Question: 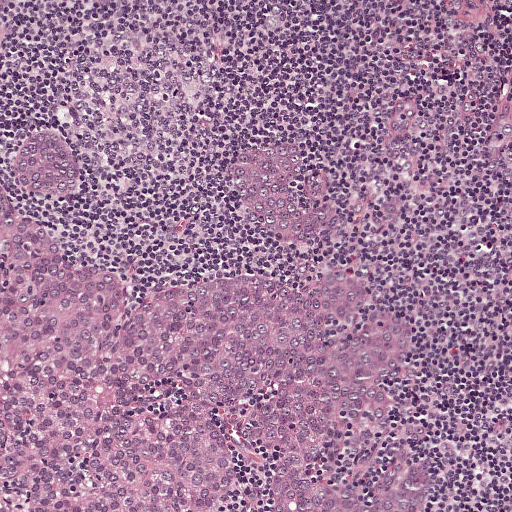
At roughly what magnification is this field shown?

Choices:
 (A) about 40×
 (B) about 5×
 (C) about 10×
 (D) about 2.5×
 (E) about 20×

Answer: (C) about 10×
Lymph node section stained with H&E, from a whole-slide image of a breast-cancer sentinel node. Magnification about 10×, about 0.5 mm across the frame.
Boundaries of four metastatic tumour regions, simplified and listed clockwise, largest first: region 1: (0, 165), (19, 201), (74, 254), (114, 272), (129, 296), (251, 272), (311, 282), (328, 270), (370, 280), (403, 304), (414, 343), (394, 379), (430, 430), (428, 511), (0, 511); region 2: (279, 136), (294, 142), (305, 163), (296, 182), (296, 202), (313, 212), (310, 232), (296, 246), (283, 246), (264, 238), (248, 226), (241, 207), (228, 190), (230, 169), (241, 151); region 3: (41, 126), (64, 135), (76, 151), (79, 171), (75, 191), (58, 201), (37, 200), (19, 187), (16, 167), (20, 147), (31, 130); region 4: (0, 0), (14, 0), (9, 35), (0, 50).
About 45% of this field is tumour.
Question: 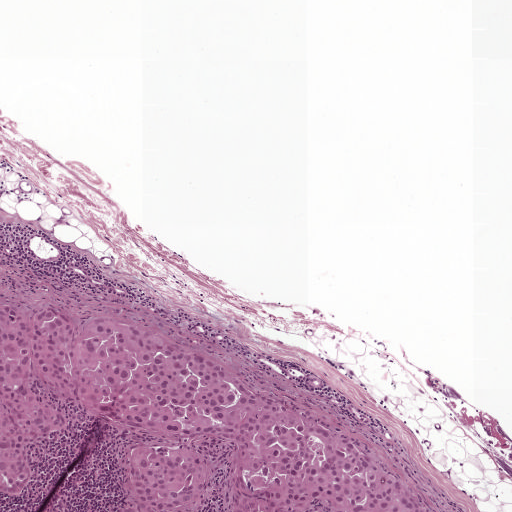
At roughly what magnification is this field shown?

Choices:
 (A) about 40×
 (B) about 2.5×
 (C) about 10×
 (D) about 20×
 (E) about 5×

Answer: (E) about 5×
H&E-stained section of a sentinel lymph node (breast cancer), from a whole-slide image, viewed at about 5×: the field is about 1 mm across.
Tumour region outline (a closed clockwise path, crop pixels): (34, 297), (162, 324), (273, 381), (369, 443), (437, 511), (226, 511), (231, 486), (213, 459), (198, 511), (115, 511), (127, 453), (180, 441), (112, 425), (36, 381), (66, 419), (31, 488), (0, 500), (0, 302).
The annotated tumour makes up about 20% of the crop.
Question: 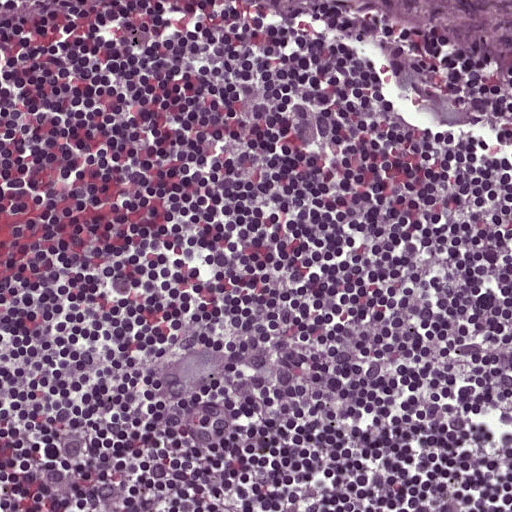
At roughly what magnification is this field shown?

Choices:
 (A) about 20×
 (B) about 2.5×
 (C) about 40×
 (D) about 10×
 (E) about 5×

Answer: (A) about 20×
A 0.25-mm field of an H&E-stained sentinel lymph node from a breast-cancer patient (whole-slide image), shown at about 20×.
Outlines of two tumour regions, largest first (closed clockwise paths, crop pixels): region 1: (242, 345), (290, 360), (301, 379), (289, 396), (261, 374), (223, 371), (205, 389), (165, 403), (144, 392), (156, 370), (181, 358), (208, 348); region 2: (398, 35), (432, 65), (446, 86), (472, 96), (486, 116), (468, 133), (444, 129), (419, 113), (382, 70), (376, 46).
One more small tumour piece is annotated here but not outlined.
About 5% of the image area is annotated as tumour.
Question: 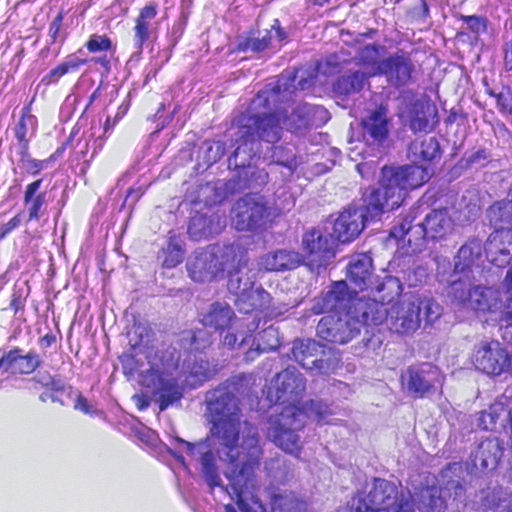
At roughly what magnification is this field shown?

Choices:
 (A) about 40×
 (B) about 2.5×
 (C) about 20×
 (D) about 10×
 (E) about 5×

Answer: (A) about 40×
Lymph node section stained with H&E, from a whole-slide image of a breast-cancer sentinel node. Magnification about 40×, about 0.12 mm across the frame.
Metastatic tumour outline, simplified to 12 points and listed clockwise in crop pixels (x, y): (329, 38), (432, 47), (464, 87), (484, 136), (511, 157), (511, 511), (221, 511), (181, 449), (138, 417), (111, 318), (121, 265), (212, 132).
The annotated tumour makes up about 60% of the crop.